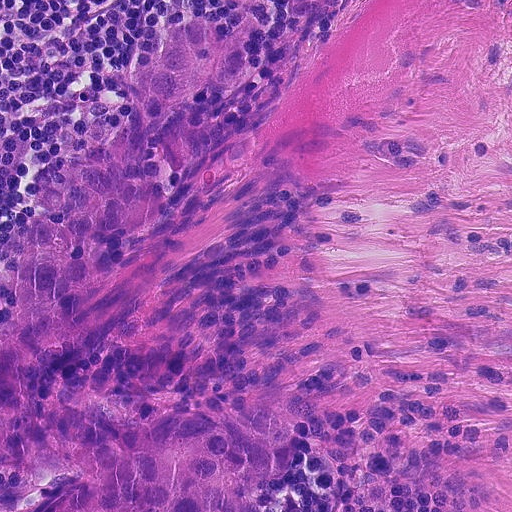
H&E-stained section of a sentinel lymph node (breast cancer), from a whole-slide image, viewed at about 20×: the field is about 0.23 mm across.
The outlined metastatic tumour's edge, as a closed clockwise path of 21 points: (233, 0), (265, 0), (242, 90), (164, 129), (156, 291), (52, 388), (142, 422), (288, 411), (290, 467), (243, 499), (266, 511), (21, 511), (54, 486), (0, 471), (0, 243), (53, 216), (33, 183), (102, 144), (156, 38), (189, 16), (226, 32).
About 25% of this field is tumour.